This is a crop of a whole-slide image: an H&E-stained breast-cancer sentinel lymph node section at roughly 20× magnification (the crop spans about 0.25 mm).
Question: 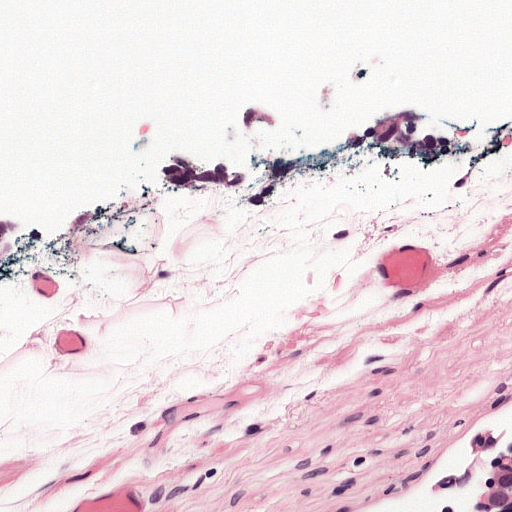
What fraction of the image area is metastatic tumour?

Choices:
 (A) about 10% to 20%
 (B) about 50% or more
 (C) none: no tumour is outlined
 (D) about 5% or less
 (E) about 25% to 45%

Answer: (D) about 5% or less
Three metastatic tumour regions, each outlined as a closed clockwise path in crop pixels (x, y), largest first: region 1: (404, 104), (447, 122), (462, 147), (428, 156), (393, 156), (339, 148), (344, 130), (390, 106); region 2: (166, 151), (207, 154), (256, 179), (231, 190), (202, 192), (154, 180); region 3: (0, 223), (31, 226), (0, 252).
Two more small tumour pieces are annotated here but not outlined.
About 5% of the field is tumour.